This is a crop of a whole-slide image: an H&E-stained breast-cancer sentinel lymph node section at roughly 40× magnification (the crop spans about 0.12 mm).
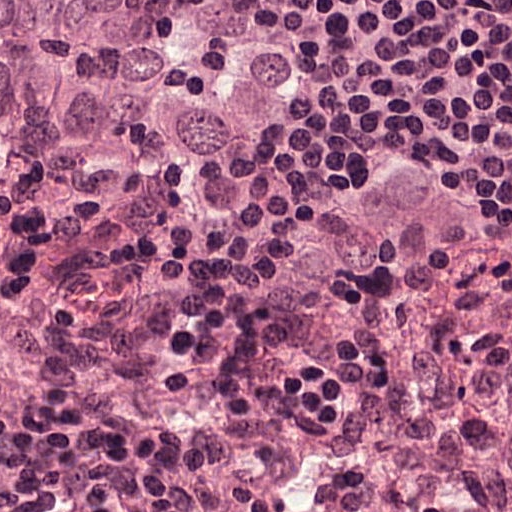
Two metastatic tumour regions, each outlined as a closed clockwise path in crop pixels (x, y), largest first: region 1: (0, 0), (429, 0), (374, 62), (356, 99), (240, 158), (244, 180), (194, 188), (106, 180), (0, 151); region 2: (390, 162), (427, 165), (432, 181), (431, 208), (379, 260), (356, 269), (309, 312), (290, 314), (270, 308), (263, 301), (256, 274), (283, 231), (313, 203).
The annotated tumour makes up about 30% of the crop.